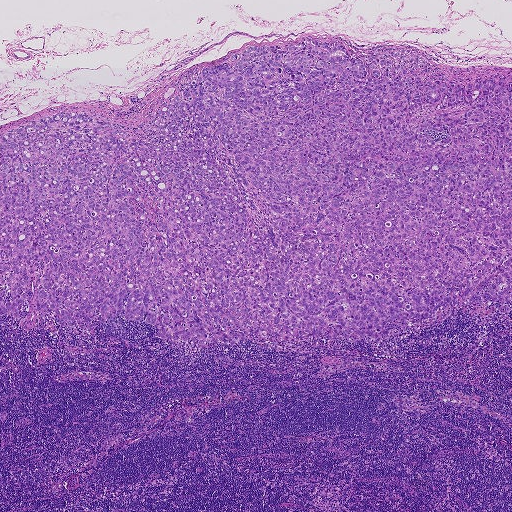
Lymph node section stained with H&E, from a whole-slide image of a breast-cancer sentinel node. Magnification about 2.5×, about 1.9 mm across the frame.
Question: Where is the metastatic tumour in this field?
Answer: The outlined metastatic tumour's edge, as a closed clockwise path of 19 points: (254, 44), (407, 49), (433, 64), (410, 73), (439, 84), (509, 75), (511, 301), (439, 308), (374, 343), (198, 345), (122, 313), (95, 333), (0, 315), (0, 134), (74, 112), (167, 148), (168, 141), (148, 131), (158, 108).
The annotated tumour makes up about 50% of the crop.